Question: 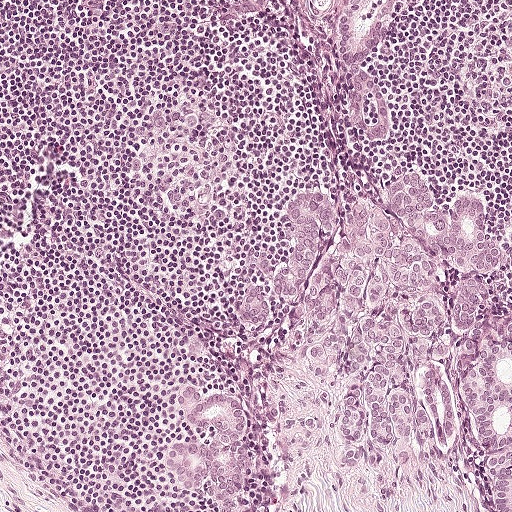
Lymph node section stained with H&E, from a whole-slide image of a breast-cancer sentinel node. Magnification about 10×, about 0.5 mm across the frame.
Estimate the proportion of this field that is metastatic tumour.

Choices:
 (A) about 5% or less
 (B) none: no tumour is outlined
 (C) about 25% to 45%
 (D) about 50% or more
 (E) about 10% to 20%

Answer: (C) about 25% to 45%
About 30% of the field is tumour.
Four metastatic tumour regions, each outlined as a closed clockwise path in crop pixels (x, y), largest first: region 1: (415, 173), (482, 201), (494, 243), (511, 234), (511, 511), (486, 511), (465, 439), (373, 469), (339, 455), (330, 387), (294, 352), (278, 410), (252, 442), (258, 511), (170, 484), (168, 434), (197, 430), (182, 380), (268, 408), (276, 344), (239, 318), (258, 284), (280, 322), (296, 192); region 2: (346, 0), (401, 0), (374, 47), (369, 62), (358, 69), (350, 69), (343, 64), (332, 46), (333, 29); region 3: (366, 68), (376, 77), (391, 100), (392, 114), (392, 130), (390, 138), (386, 140), (382, 143), (374, 143), (357, 134), (348, 111), (348, 90), (356, 71); region 4: (306, 0), (334, 0), (327, 10), (320, 13), (313, 13), (307, 10).
Region 3 encloses a non-tumour hole of about 20% of its area.